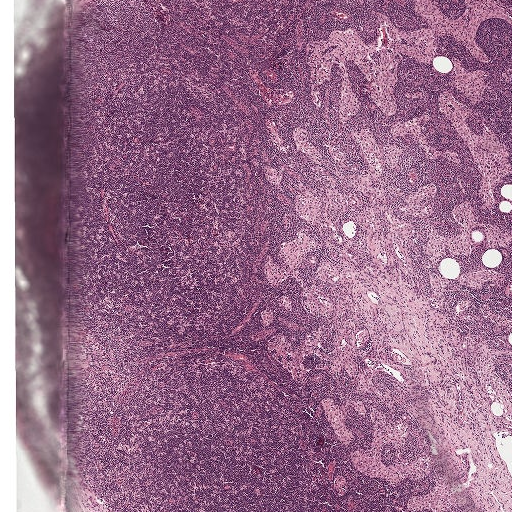
This is a crop of a whole-slide image: an H&E-stained breast-cancer sentinel lymph node section at roughly 2.5× magnification (the crop spans about 2.0 mm).